H&E-stained section of a sentinel lymph node (breast cancer), from a whole-slide image, viewed at about 2.5×: the field is about 2.0 mm across.
Image:
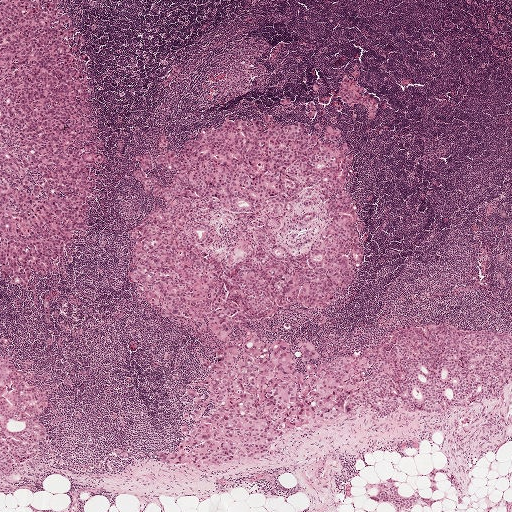
Question:
Which parts of this field are metastatic tumour?
Answer:
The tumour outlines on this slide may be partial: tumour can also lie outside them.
Boundaries of eight metastatic tumour regions, simplified and listed clockwise, largest first: region 1: (265, 115), (307, 134), (341, 129), (364, 257), (327, 308), (246, 325), (289, 344), (296, 373), (414, 322), (496, 332), (511, 337), (504, 394), (312, 420), (265, 456), (217, 466), (160, 461), (187, 441), (181, 425), (197, 427), (186, 389), (208, 398), (203, 363), (224, 346), (207, 318), (184, 327), (128, 279), (130, 232), (165, 205), (133, 173), (165, 188), (174, 174), (136, 158), (178, 157), (225, 120), (267, 133), (270, 128); region 2: (0, 0), (61, 0), (58, 8), (84, 39), (98, 129), (91, 140), (107, 163), (96, 167), (87, 229), (61, 257), (66, 274), (32, 273), (27, 290), (0, 276); region 3: (0, 357), (11, 358), (18, 369), (22, 362), (32, 359), (34, 364), (27, 373), (32, 371), (37, 375), (31, 384), (46, 394), (49, 402), (49, 408), (41, 420), (46, 430), (46, 437), (40, 442), (37, 450), (18, 464), (8, 476), (0, 475); region 4: (355, 66), (360, 68), (361, 74), (358, 81), (360, 84), (366, 89), (371, 97), (376, 98), (378, 102), (374, 118), (371, 119), (367, 118), (369, 110), (366, 105), (350, 108), (337, 98), (344, 74), (353, 77), (352, 70); region 5: (393, 477), (400, 481), (394, 484), (398, 486), (398, 493), (403, 497), (410, 496), (417, 491), (420, 496), (432, 498), (436, 500), (436, 503), (432, 507), (423, 508), (416, 503), (406, 511), (396, 511), (396, 506), (388, 502), (379, 503), (368, 499), (367, 495), (375, 493), (379, 483); region 6: (300, 342), (311, 342), (319, 354), (320, 359), (309, 362), (303, 361), (298, 345); region 7: (491, 416), (499, 422), (500, 428), (497, 435), (488, 437), (485, 437), (487, 429), (487, 419); region 8: (434, 468), (436, 469), (442, 469), (444, 472), (444, 473), (443, 473), (441, 472), (438, 472), (435, 474), (434, 476), (435, 481), (436, 485), (439, 489), (434, 492), (432, 493), (431, 493), (430, 488), (430, 482), (426, 477), (427, 474), (431, 470).
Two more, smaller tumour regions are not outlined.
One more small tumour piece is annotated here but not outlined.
About 35% of the image area is annotated as tumour.